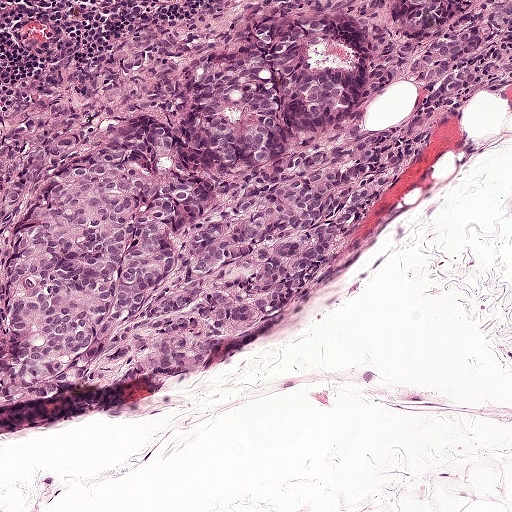
Lymph node section stained with H&E, from a whole-slide image of a breast-cancer sentinel node. Magnification about 10×, about 0.5 mm across the frame.
Tumour region outline (a closed clockwise path, crop pixels): (271, 0), (326, 3), (371, 61), (400, 34), (394, 0), (511, 0), (460, 93), (410, 69), (360, 110), (380, 137), (420, 112), (428, 124), (280, 306), (181, 364), (2, 399), (0, 125), (26, 99), (138, 35), (214, 42).
The annotated tumour makes up about 45% of the crop.